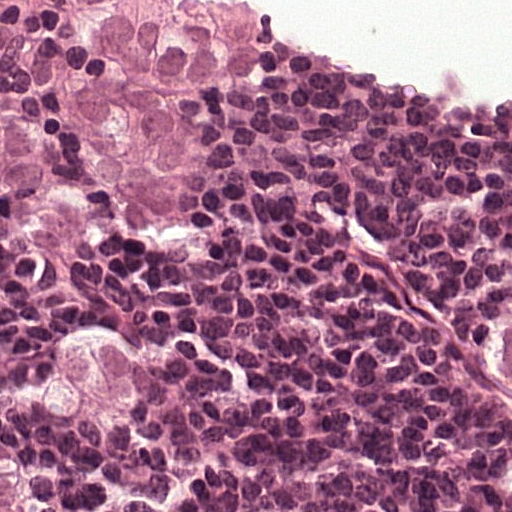
A 0.12-mm field of an H&E-stained sentinel lymph node from a breast-cancer patient (whole-slide image), shown at about 40×.
Question: Describe where the metastatic carcinoma lies in this crop.
Answer: Outlines of three tumour regions, largest first (closed clockwise paths, crop pixels): region 1: (109, 1), (266, 3), (274, 35), (271, 97), (203, 119), (214, 156), (214, 210), (198, 231), (175, 236), (125, 224), (64, 181), (0, 198), (0, 106), (77, 108), (75, 72), (107, 49); region 2: (0, 432), (19, 435), (37, 455), (39, 464), (42, 464), (51, 487), (57, 511), (0, 511); region 3: (511, 303), (511, 384), (503, 374), (498, 372), (498, 369), (496, 369), (487, 356), (487, 344), (491, 333), (496, 328), (496, 324).
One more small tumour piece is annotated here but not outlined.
About 20% of the image area is annotated as tumour.